H&E-stained section of a sentinel lymph node (breast cancer), from a whole-slide image, viewed at about 20×: the field is about 0.25 mm across.
Question: 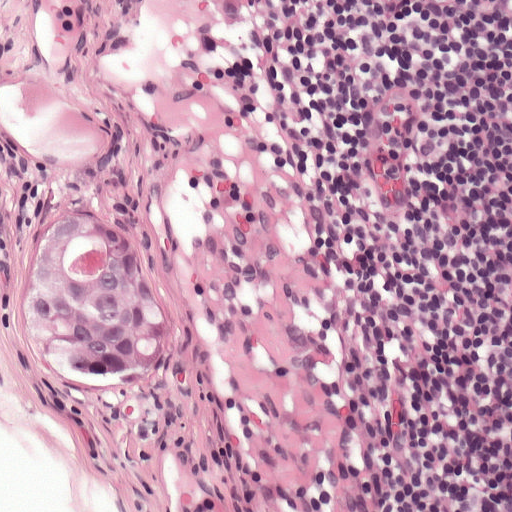
Estimate the proportion of this field that is metastatic tumour.

Choices:
 (A) about 50% or more
 (B) none: no tumour is outlined
 (C) about 10% to 20%
 (D) about 5% or less
 (E) about 25% to 45%

Answer: (C) about 10% to 20%
About 10% of the field is tumour.
One metastatic tumour region; its boundary, reduced to 8 corners and listed clockwise: (72, 206), (96, 210), (164, 244), (184, 318), (144, 382), (68, 397), (15, 342), (22, 265).